Question: 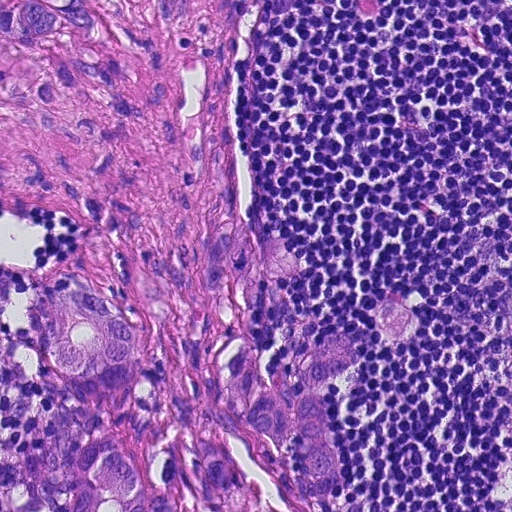
About what magnification does this crop show?

Choices:
 (A) about 2.5×
 (B) about 10×
 (C) about 5×
 (D) about 40×
 (E) about 20×

Answer: (E) about 20×
A 0.23-mm field of an H&E-stained sentinel lymph node from a breast-cancer patient (whole-slide image), shown at about 20×.
Metastatic tumour is annotated in this field.
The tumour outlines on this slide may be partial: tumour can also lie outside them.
Metastatic tumour outline, simplified to 24 points and listed clockwise in crop pixels (x, y): (0, 0), (240, 0), (230, 118), (266, 277), (266, 370), (324, 331), (346, 325), (366, 335), (382, 293), (423, 313), (416, 335), (332, 382), (348, 470), (344, 493), (322, 501), (328, 511), (51, 511), (30, 464), (70, 405), (49, 376), (31, 304), (37, 281), (91, 230), (2, 196).
About 50% of the image area is annotated as tumour.
Question: 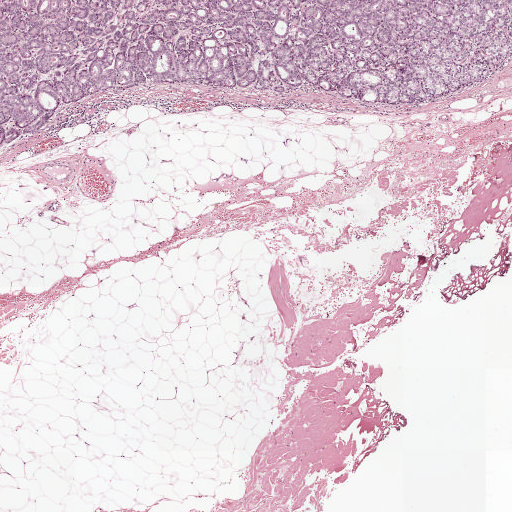
About what magnification does this crop show?

Choices:
 (A) about 10×
 (B) about 5×
 (C) about 40×
 (D) about 2.5×
 (E) about 20×

Answer: (D) about 2.5×
A 2.0-mm field of an H&E-stained sentinel lymph node from a breast-cancer patient (whole-slide image), shown at about 2.5×.
Tumour region outline (a closed clockwise path, crop pixels): (0, 0), (511, 0), (511, 61), (433, 103), (153, 85), (85, 98), (1, 148).
Tumour covers about 20% of the frame.
Question: 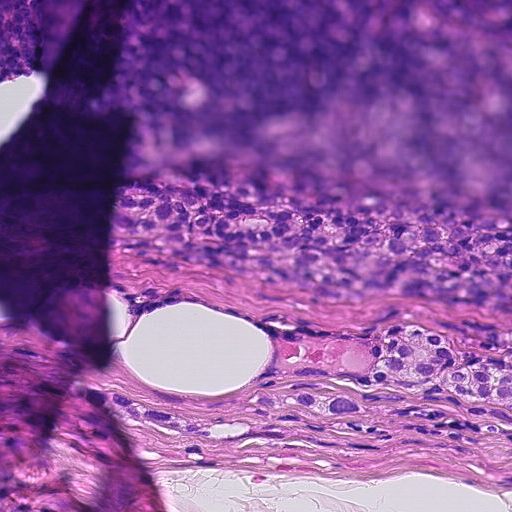
About what magnification does this crop show?

Choices:
 (A) about 10×
 (B) about 5×
 (C) about 40×
 (D) about 20×
 (E) about 2.5×

Answer: (D) about 20×
This is a crop of a whole-slide image: an H&E-stained breast-cancer sentinel lymph node section at roughly 20× magnification (the crop spans about 0.23 mm).
This field holds annotated metastatic tumour.
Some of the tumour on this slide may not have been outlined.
Tumour region outline (a closed clockwise path, crop pixels): (132, 127), (511, 195), (511, 473), (408, 450), (165, 442), (106, 403), (2, 368), (0, 309), (108, 373), (114, 232).
The annotated tumour makes up about 45% of the crop.
Question: 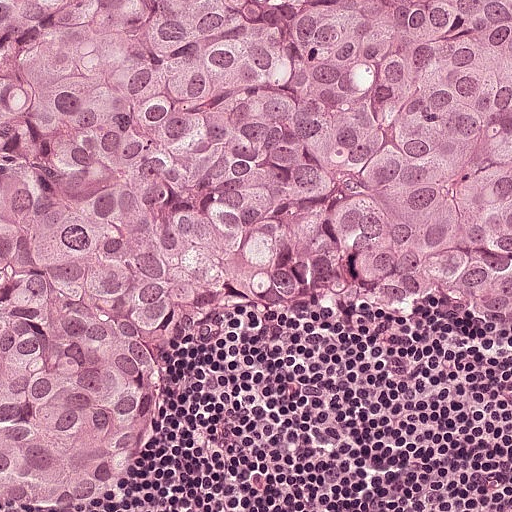
About what magnification does this crop show?

Choices:
 (A) about 5×
 (B) about 20×
 (C) about 40×
 (D) about 10×
 (E) about 2.5×

Answer: (B) about 20×
This is a crop of a whole-slide image: an H&E-stained breast-cancer sentinel lymph node section at roughly 20× magnification (the crop spans about 0.25 mm).
The outlined metastatic tumour's edge, as a closed clockwise path of 11 points: (0, 0), (511, 0), (511, 286), (438, 300), (331, 288), (192, 313), (170, 334), (161, 424), (126, 470), (66, 498), (0, 492).
Tumour covers about 70% of the frame.